A 0.23-mm field of an H&E-stained sentinel lymph node from a breast-cancer patient (whole-slide image), shown at about 20×.
Image:
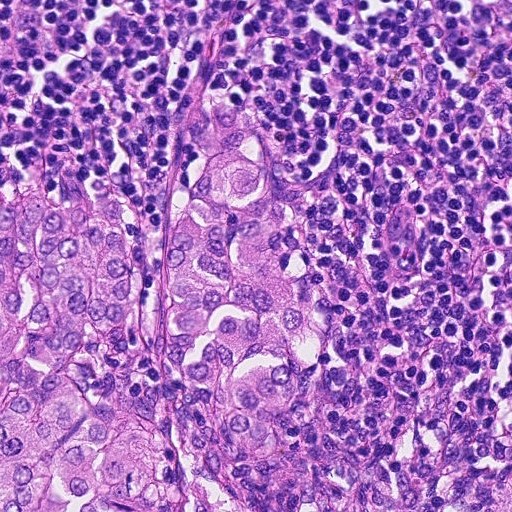
Question:
Outline the metastatic carcinoma in this image, as closed paths of (x, y) pixel coordinates.
Answer:
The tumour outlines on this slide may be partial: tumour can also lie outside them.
Metastatic tumour outline, simplified to 16 points and listed clockwise in crop pixels (x, y): (232, 92), (264, 136), (319, 312), (321, 364), (314, 390), (249, 472), (199, 492), (190, 511), (0, 511), (0, 187), (47, 196), (100, 186), (124, 194), (137, 280), (185, 162), (182, 112).
The outline encloses a non-tumour hole of about 10% of the region's area.
About 35% of the image area is annotated as tumour.